Image:
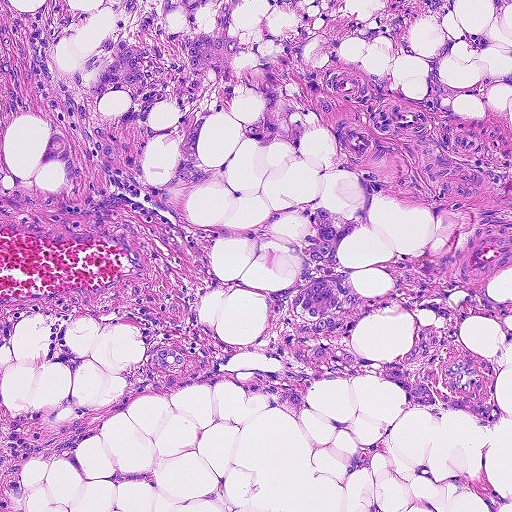
Lymph node section stained with H&E, from a whole-slide image of a breast-cancer sentinel node. Magnification about 10×, about 0.46 mm across the frame.
Question:
Where is the metastatic tumour in this field?
Answer:
Boundaries of three metastatic tumour regions, simplified and listed clockwise, largest first: region 1: (0, 0), (457, 0), (410, 29), (418, 56), (340, 52), (419, 99), (440, 45), (472, 32), (487, 47), (453, 44), (439, 74), (511, 68), (511, 91), (438, 116), (331, 70), (342, 114), (300, 158), (234, 100), (196, 150), (235, 150), (243, 192), (184, 205), (250, 229), (322, 198), (364, 226), (336, 254), (375, 314), (352, 349), (502, 413), (483, 430), (364, 379), (310, 386), (298, 421), (228, 382), (120, 400), (129, 326), (250, 346), (256, 291), (300, 267), (0, 214); region 2: (0, 377), (2, 395), (9, 406), (21, 412), (76, 396), (85, 408), (112, 402), (120, 413), (108, 416), (101, 428), (81, 446), (79, 460), (38, 461), (26, 466), (20, 479), (26, 511), (0, 511); region 3: (491, 0), (511, 0), (511, 5), (502, 11), (499, 22), (493, 15), (494, 6).
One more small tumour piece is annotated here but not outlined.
The annotated tumour makes up about 40% of the crop.